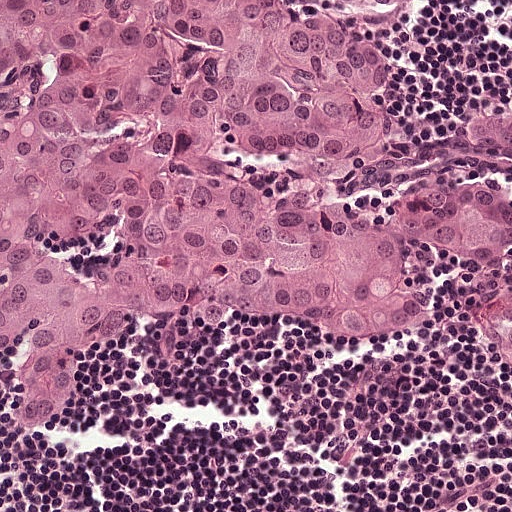
This is a crop of a whole-slide image: an H&E-stained breast-cancer sentinel lymph node section at roughly 20× magnification (the crop spans about 0.25 mm).
This field holds annotated metastatic tumour.
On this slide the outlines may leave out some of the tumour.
Boundaries of two metastatic tumour regions, simplified and listed clockwise, largest first: region 1: (0, 0), (411, 0), (368, 12), (394, 54), (384, 86), (402, 128), (340, 165), (336, 192), (450, 162), (511, 181), (511, 261), (456, 247), (429, 256), (437, 298), (408, 319), (206, 316), (164, 300), (36, 417), (0, 408), (17, 318), (2, 336); region 2: (511, 113), (511, 158), (498, 156), (471, 145), (470, 121), (484, 114).
About 55% of the image area is annotated as tumour.